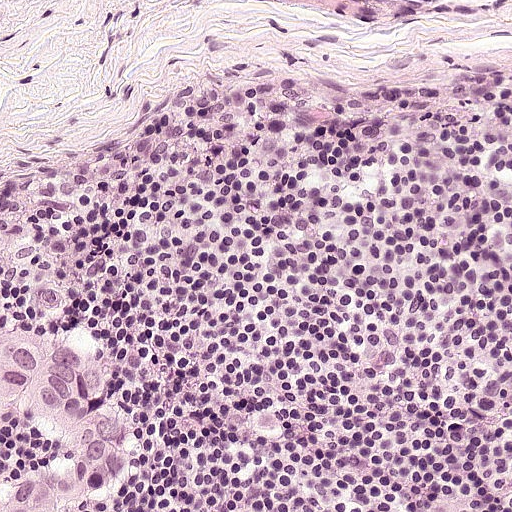
A 0.25-mm field of an H&E-stained sentinel lymph node from a breast-cancer patient (whole-slide image), shown at about 20×.
Tumour region outline (a closed clockwise path, crop pixels): (0, 329), (47, 329), (91, 348), (114, 398), (136, 429), (137, 446), (126, 486), (89, 511), (0, 511), (10, 486), (54, 452), (54, 440), (44, 424), (2, 409).
The annotated tumour makes up about 5% of the crop.